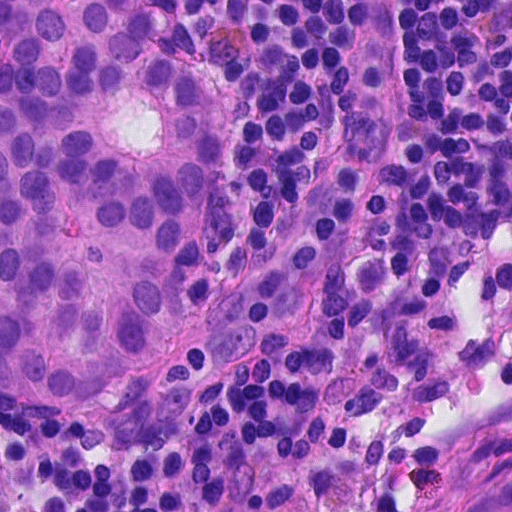
Lymph node section stained with H&E, from a whole-slide image of a breast-cancer sentinel node. Magnification about 40×, about 0.12 mm across the frame.
Question: Trace the edge of each tumour region in this crop, as (x, y) pixel points.
Answer: Two metastatic tumour regions, each outlined as a closed clockwise path in crop pixels (x, y), largest first: region 1: (0, 0), (150, 0), (172, 54), (234, 88), (236, 121), (193, 303), (198, 335), (121, 400), (86, 412), (0, 392); region 2: (511, 472), (511, 511), (448, 511), (479, 489).
About 30% of this field is tumour.